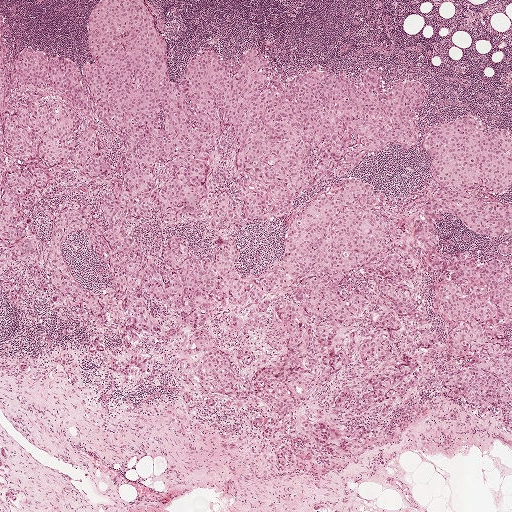
This is a crop of a whole-slide image: an H&E-stained breast-cancer sentinel lymph node section at roughly 2.5× magnification (the crop spans about 2.0 mm).
Question: Is there metastatic carcinoma in this field?
Answer: Yes.
Boundaries of five metastatic tumour regions, simplified and listed clockwise, largest first: region 1: (98, 0), (145, 0), (178, 81), (202, 47), (421, 77), (418, 141), (233, 229), (236, 266), (338, 180), (429, 189), (456, 112), (506, 127), (478, 196), (511, 233), (433, 231), (507, 264), (511, 434), (444, 392), (472, 351), (418, 261), (413, 278), (438, 339), (401, 404), (332, 403), (382, 364), (355, 352), (269, 437), (255, 395), (180, 401), (187, 325), (124, 382), (116, 330), (90, 353), (1, 262), (0, 12), (4, 110), (22, 48), (92, 60); region 2: (314, 421), (322, 421), (327, 425), (331, 432), (330, 439), (338, 445), (338, 452), (333, 453), (326, 448), (317, 445), (312, 434); region 3: (0, 272), (20, 288), (21, 296), (19, 301), (14, 304), (0, 293); region 4: (282, 442), (284, 442), (290, 445), (292, 452), (292, 458), (289, 460), (287, 459), (286, 454), (284, 452), (285, 459), (283, 463), (281, 463), (278, 462), (276, 458), (275, 454), (276, 448); region 5: (501, 239), (511, 240), (511, 269), (509, 257), (499, 249), (498, 247), (498, 243).
Region 1 encloses seven non-tumour holes totalling about 10% of its area.
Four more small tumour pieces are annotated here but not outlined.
Tumour covers about 50% of the frame.